Question: 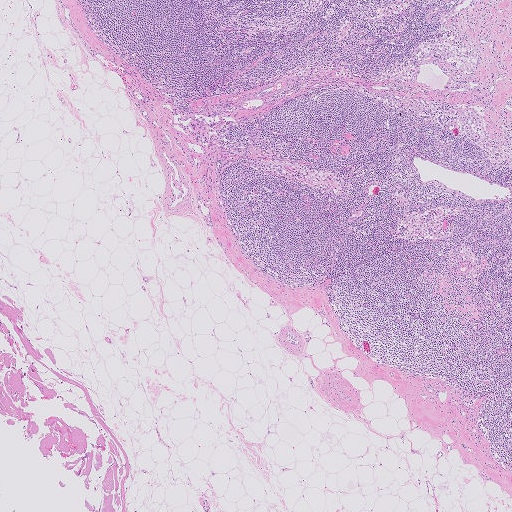
At roughly what magnification is this field shown?

Choices:
 (A) about 10×
 (B) about 20×
 (C) about 40×
 (D) about 5×
 (E) about 2.5×

Answer: (E) about 2.5×
A 2.0-mm field of an H&E-stained sentinel lymph node from a breast-cancer patient (whole-slide image), shown at about 2.5×.